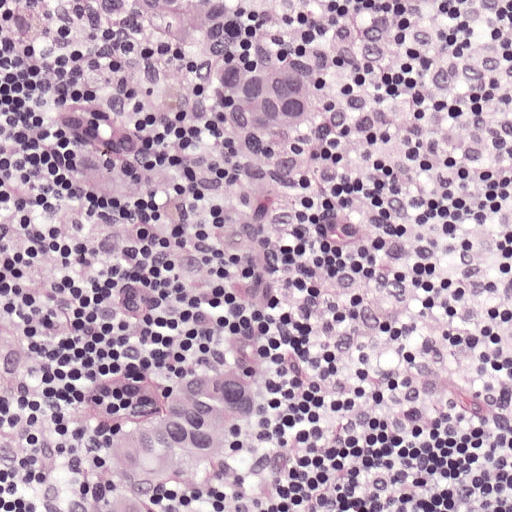
Lymph node section stained with H&E, from a whole-slide image of a breast-cancer sentinel node. Magnification about 20×, about 0.25 mm across the frame.
Question: Which parts of this field are metastatic tumour? Answer with the outline of each region, in pixels.
Answer: The outlined metastatic tumour's edge, as a closed clockwise path of 23 points: (118, 0), (233, 0), (233, 53), (320, 51), (336, 72), (317, 184), (220, 176), (236, 285), (292, 371), (293, 424), (280, 469), (189, 511), (77, 511), (105, 424), (234, 336), (208, 164), (79, 213), (19, 138), (36, 94), (81, 86), (210, 157), (217, 63), (123, 38).
Tumour covers about 25% of the frame.